Question: 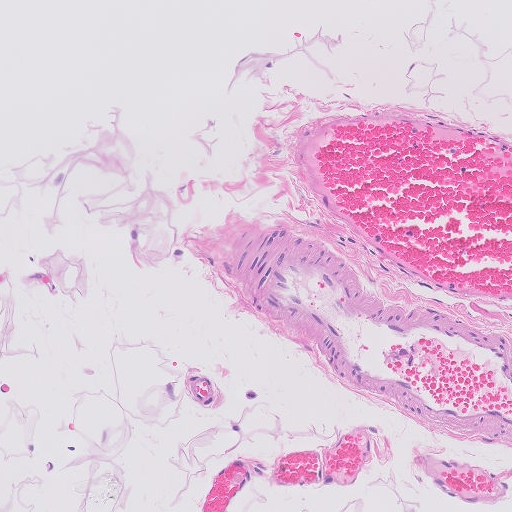
At roughly what magnification is this field shown?

Choices:
 (A) about 40×
 (B) about 10×
 (C) about 20×
 (D) about 5×
 (E) about 2.5×

Answer: (B) about 10×
H&E-stained section of a sentinel lymph node (breast cancer), from a whole-slide image, viewed at about 10×: the field is about 0.51 mm across.